This is a crop of a whole-slide image: an H&E-stained breast-cancer sentinel lymph node section at roughly 5× magnification (the crop spans about 1 mm).
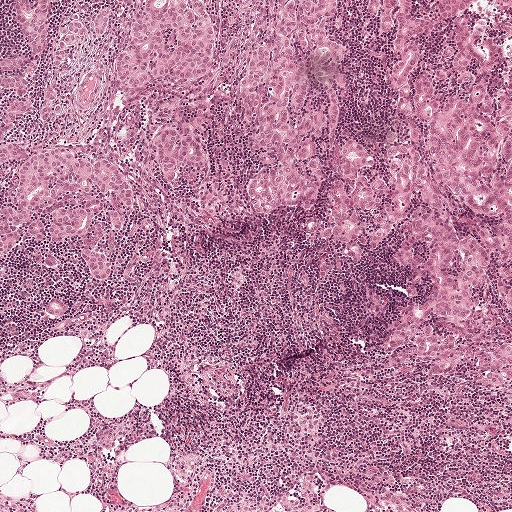
Metastatic tumour is annotated in this field.
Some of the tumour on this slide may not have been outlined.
Boundaries of two metastatic tumour regions, simplified and listed clockwise, largest first: region 1: (86, 149), (122, 166), (136, 188), (137, 206), (123, 233), (112, 236), (98, 250), (112, 266), (104, 279), (89, 274), (77, 239), (43, 243), (21, 237), (0, 257), (0, 206), (10, 201), (19, 184), (19, 169), (40, 152); region 2: (140, 0), (204, 1), (217, 31), (218, 61), (211, 75), (185, 86), (155, 85), (136, 93), (114, 90), (111, 64), (117, 42).
The annotated tumour makes up about 5% of the crop.